A 0.25-mm field of an H&E-stained sentinel lymph node from a breast-cancer patient (whole-slide image), shown at about 20×.
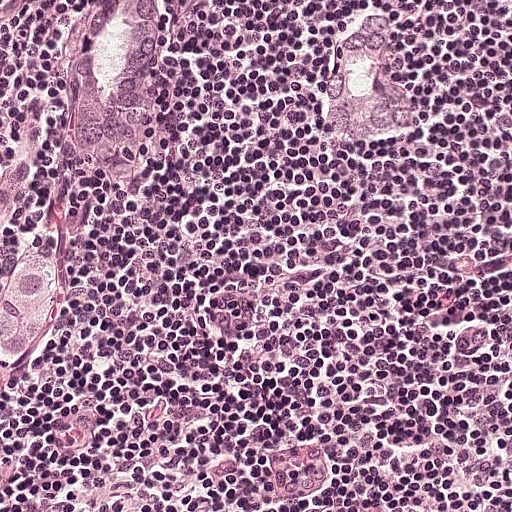
Boundaries of three metastatic tumour regions, simplified and listed clockwise, largest first: region 1: (176, 0), (182, 60), (136, 163), (84, 158), (72, 92), (72, 1), (48, 1); region 2: (382, 9), (390, 18), (400, 38), (405, 84), (419, 114), (417, 126), (406, 132), (393, 138), (356, 140), (318, 125), (322, 79), (336, 40), (350, 18); region 3: (30, 246), (63, 255), (70, 274), (70, 288), (64, 313), (50, 340), (32, 360), (13, 371), (0, 368), (0, 281), (13, 255).
About 10% of the image area is annotated as tumour.